Question: 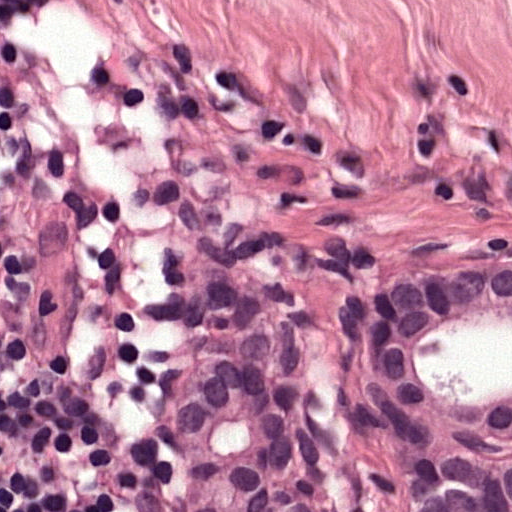
Which magnification is this H&E lymph node field most likely shown at?

Choices:
 (A) about 5×
 (B) about 10×
 (C) about 40×
 (D) about 20×
 (E) about 2.5×

Answer: (C) about 40×
A 0.12-mm field of an H&E-stained sentinel lymph node from a breast-cancer patient (whole-slide image), shown at about 40×.
Two metastatic tumour regions, each outlined as a closed clockwise path in crop pixels (x, y), largest first: region 1: (511, 245), (511, 511), (380, 511), (349, 384), (339, 298), (416, 262); region 2: (216, 263), (288, 298), (332, 415), (346, 474), (345, 511), (187, 511), (174, 445), (176, 383).
About 25% of this field is tumour.
Question: 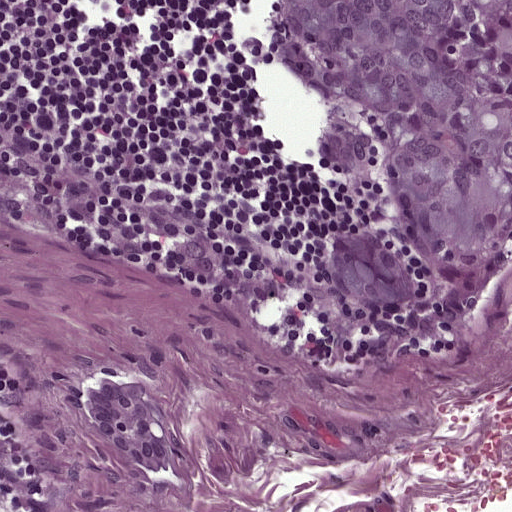
Which magnification is this H&E lymph node field most likely shown at?

Choices:
 (A) about 10×
 (B) about 20×
 (C) about 2.5×
 (D) about 40×
 (E) about 5×

Answer: (B) about 20×
This is a crop of a whole-slide image: an H&E-stained breast-cancer sentinel lymph node section at roughly 20× magnification (the crop spans about 0.25 mm).
Boundaries of three metastatic tumour regions, simplified and listed clockwise, largest first: region 1: (250, 0), (511, 0), (511, 261), (496, 292), (456, 298), (399, 247), (377, 186), (326, 178), (312, 151), (322, 134), (296, 81), (256, 66); region 2: (136, 374), (182, 396), (198, 442), (190, 486), (144, 489), (110, 458), (86, 420), (91, 376); region 3: (356, 228), (384, 242), (409, 277), (404, 304), (371, 306), (335, 294), (326, 268), (328, 240).
About 25% of the image area is annotated as tumour.
Question: 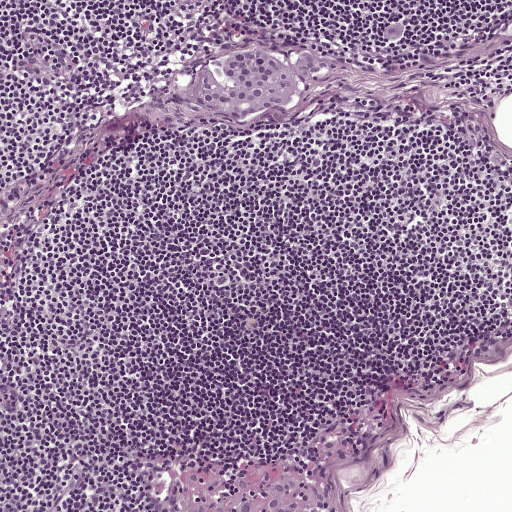
Which magnification is this H&E lymph node field most likely shown at?

Choices:
 (A) about 40×
 (B) about 10×
 (C) about 20×
 (D) about 2.5×
 (E) about 5×

Answer: (B) about 10×
Lymph node section stained with H&E, from a whole-slide image of a breast-cancer sentinel node. Magnification about 10×, about 0.5 mm across the frame.
Tumour region outline (a closed clockwise path, crop pixels): (242, 51), (279, 56), (310, 51), (336, 62), (339, 70), (318, 87), (297, 97), (291, 110), (261, 112), (234, 123), (168, 101), (169, 94), (207, 63).
The annotated tumour makes up about 5% of the crop.
Question: 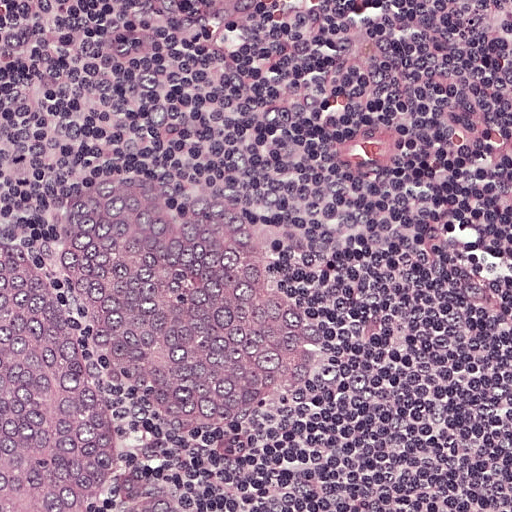
Which magnification is this H&E lymph node field most likely shown at?

Choices:
 (A) about 20×
 (B) about 10×
 (C) about 2.5×
 (D) about 40×
 (E) about 5×

Answer: (A) about 20×
H&E-stained section of a sentinel lymph node (breast cancer), from a whole-slide image, viewed at about 20×: the field is about 0.25 mm across.
Metastatic tumour outline, simplified to 13 points and listed clockwise in crop pixels (x, y): (160, 167), (214, 188), (248, 222), (298, 336), (262, 408), (228, 431), (186, 431), (122, 399), (158, 482), (196, 511), (0, 511), (0, 232), (114, 173).
About 30% of this field is tumour.